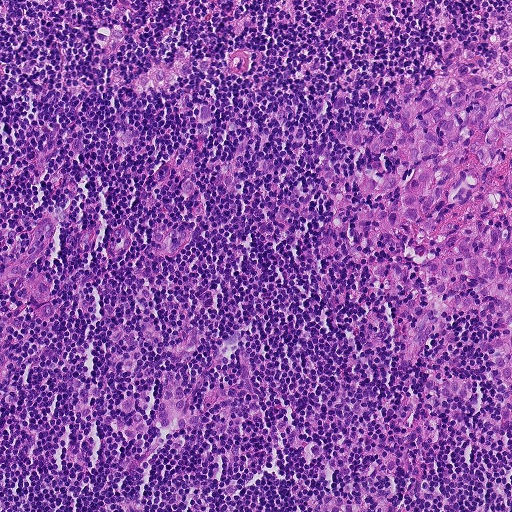
A 0.46-mm field of an H&E-stained sentinel lymph node from a breast-cancer patient (whole-slide image), shown at about 10×.